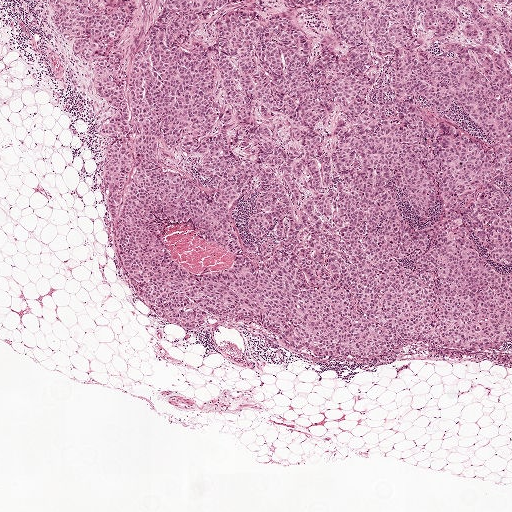
H&E-stained section of a sentinel lymph node (breast cancer), from a whole-slide image, viewed at about 2.5×: the field is about 2.0 mm across.
One metastatic tumour region; its boundary, reduced to 19 corners and listed clockwise: (46, 0), (511, 0), (511, 346), (485, 357), (413, 347), (380, 361), (313, 362), (238, 323), (184, 332), (152, 317), (121, 280), (105, 220), (96, 167), (110, 142), (99, 124), (110, 112), (89, 91), (90, 69), (60, 40).
About 55% of this field is tumour.